Image:
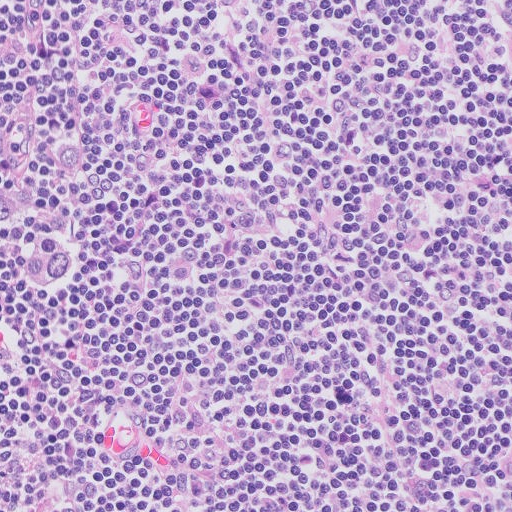
H&E-stained section of a sentinel lymph node (breast cancer), from a whole-slide image, viewed at about 20×: the field is about 0.26 mm across.
Question:
Where is the metastatic tumour in this field? Give each region's outline as (x, y) pixel points.
Answer:
The outlined metastatic tumour's edge, as a closed clockwise path of 4 points: (0, 30), (116, 138), (85, 284), (0, 422).
About 10% of this field is tumour.

Image:
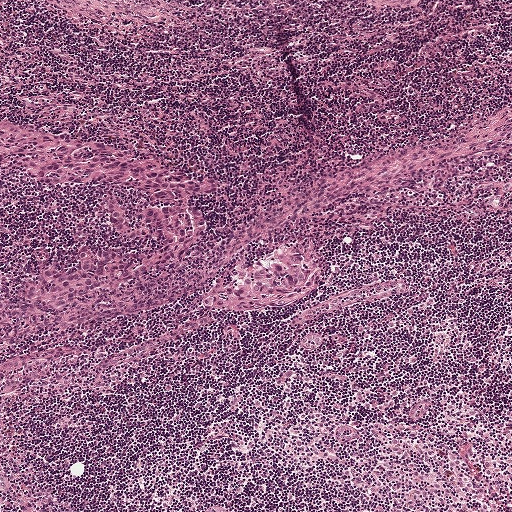
A 1-mm field of an H&E-stained sentinel lymph node from a breast-cancer patient (whole-slide image), shown at about 5×.
Question:
Where is the metastatic tumour in this field? Give each region's outline as (x, y) pixel points.
Answer:
Boundaries of two metastatic tumour regions, simplified and listed clockwise, largest first: region 1: (0, 108), (212, 179), (213, 189), (196, 189), (204, 236), (194, 252), (3, 334); region 2: (293, 237), (308, 239), (319, 284), (295, 304), (280, 307), (212, 311), (196, 306), (195, 294), (200, 285), (232, 261), (270, 254), (273, 246).
The annotated tumour makes up about 15% of the crop.

Image:
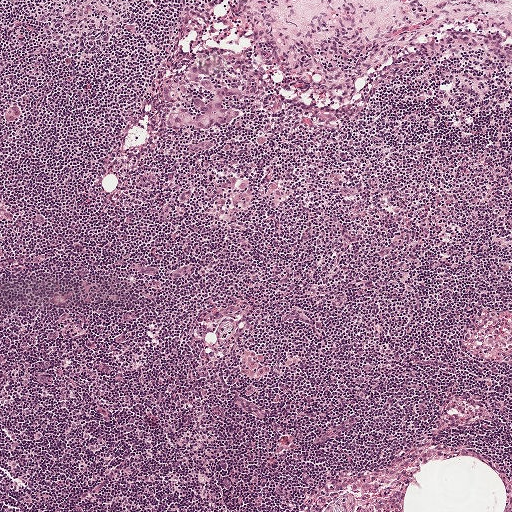
A 1-mm field of an H&E-stained sentinel lymph node from a breast-cancer patient (whole-slide image), shown at about 5×.
Question:
Where is the metastatic tumour in this field? Give each region's outline as (x, y) pixel points.
Answer:
One metastatic tumour region; its boundary, reduced to 20 corners and listed clockwise: (210, 64), (215, 83), (228, 84), (247, 93), (241, 97), (234, 94), (227, 96), (229, 105), (243, 108), (243, 114), (232, 123), (210, 127), (194, 125), (178, 127), (167, 123), (169, 105), (160, 86), (176, 74), (185, 74), (193, 65).
Under 5% of this field is tumour.

Image:
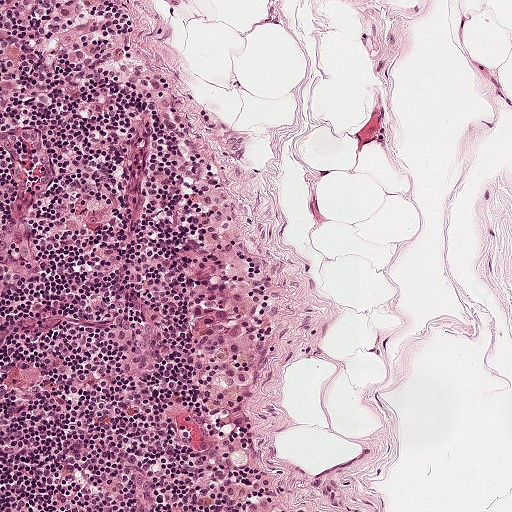
Lymph node section stained with H&E, from a whole-slide image of a breast-cancer sentinel node. Magnification about 10×, about 0.5 mm across the frame.
Question:
Where is the metastatic tumour in this field? Give each region's outline as (x, y) pixel points.
Answer:
The outlined metastatic tumour's edge, as a closed clockwise path of 12 points: (221, 298), (240, 306), (261, 341), (260, 366), (251, 386), (246, 389), (223, 388), (208, 382), (192, 364), (200, 343), (193, 320), (195, 299).
The annotated tumour makes up under 5% of the crop.